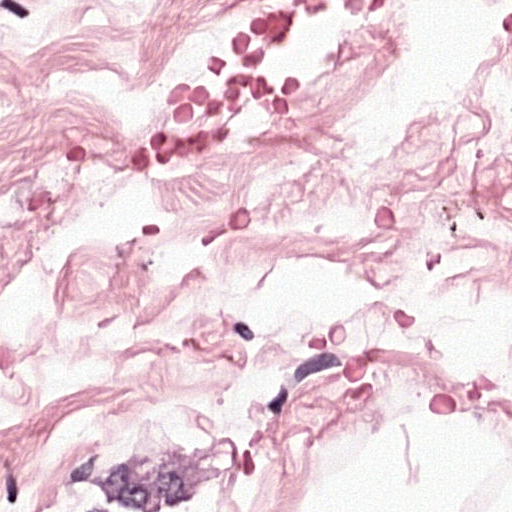
A 0.12-mm field of an H&E-stained sentinel lymph node from a breast-cancer patient (whole-slide image), shown at about 40×.
One metastatic tumour region; its boundary, reduced to 4 corners and listed clockwise: (146, 445), (238, 462), (201, 511), (29, 511).
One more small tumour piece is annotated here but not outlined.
About 5% of the image area is annotated as tumour.